Image:
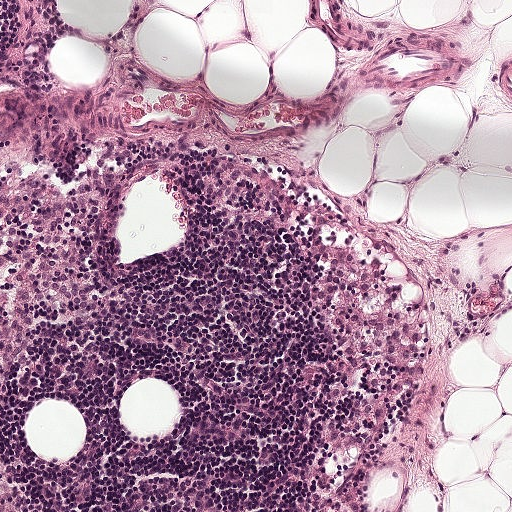
A 0.5-mm field of an H&E-stained sentinel lymph node from a breast-cancer patient (whole-slide image), shown at about 10×.
Question:
Is any metastatic breast cancer visible in this crop?
Answer:
No, this field holds no outlined metastasis.